This is a crop of a whole-slide image: an H&E-stained breast-cancer sentinel lymph node section at roughly 20× magnification (the crop spans about 0.23 mm).
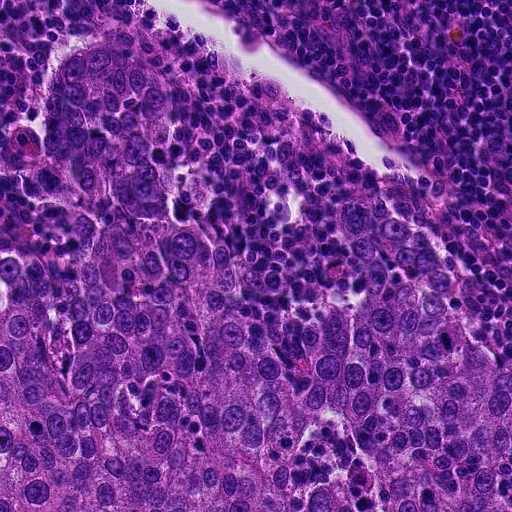
Tumour region outline (a closed clockwise path, crop pixels): (104, 33), (158, 58), (176, 114), (162, 200), (207, 240), (298, 393), (300, 335), (312, 308), (373, 295), (338, 214), (365, 203), (417, 230), (494, 356), (511, 362), (511, 511), (0, 511), (0, 257), (27, 248), (52, 264), (89, 261), (100, 232), (44, 128), (58, 70).
The annotated tumour makes up about 55% of the crop.